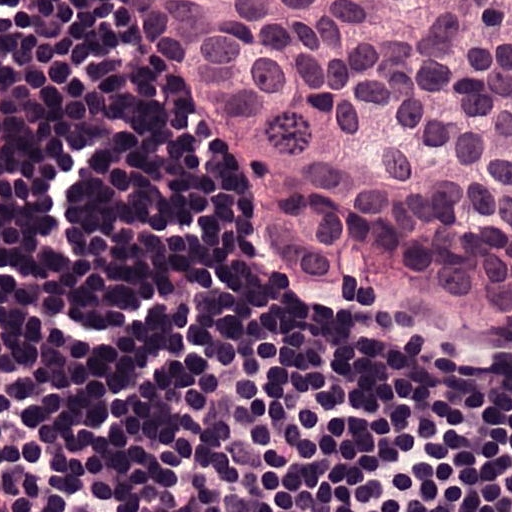
H&E-stained section of a sentinel lymph node (breast cancer), from a whole-slide image, viewed at about 40×: the field is about 0.12 mm across.
Tumour region outline (a closed clockwise path, crop pixels): (511, 0), (511, 338), (407, 335), (270, 280), (220, 221), (180, 80), (130, 26), (130, 3).
About 40% of the image area is annotated as tumour.